Question: 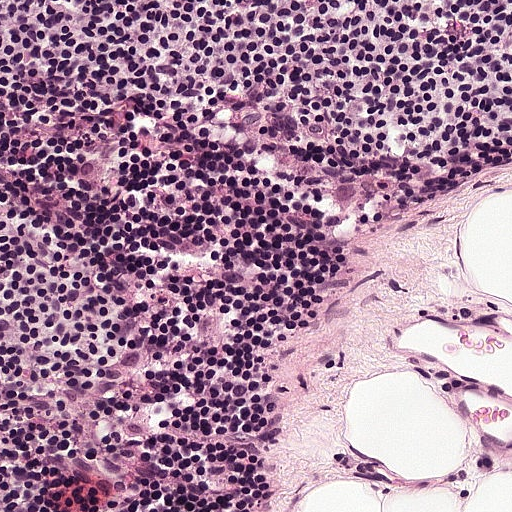
A 0.25-mm field of an H&E-stained sentinel lymph node from a breast-cancer patient (whole-slide image), shown at about 20×.
Roughly what share of this field is metastatic tumour?

Choices:
 (A) none: no tumour is outlined
 (B) about 25% to 45%
 (C) about 10% to 20%
 (D) about 5% or less
 (E) about 50% or more

Answer: (A) none: no tumour is outlined
No metastatic tumour is outlined in this field.